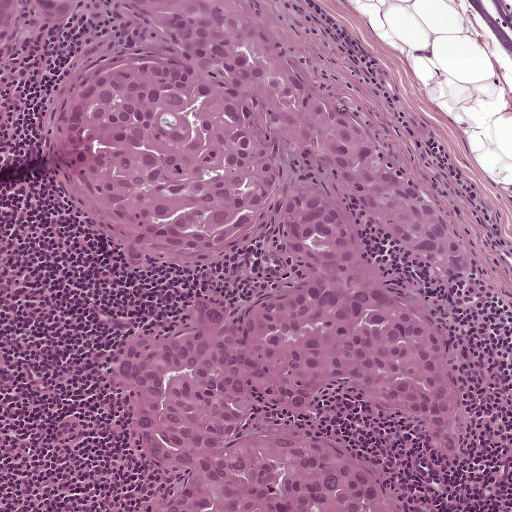
Lymph node section stained with H&E, from a whole-slide image of a breast-cancer sentinel node. Magnification about 10×, about 0.5 mm across the frame.
Outlines of two tumour regions, largest first (closed clockwise paths, crop pixels): region 1: (112, 0), (258, 0), (486, 261), (476, 294), (444, 282), (350, 202), (446, 332), (458, 468), (345, 380), (310, 425), (424, 511), (146, 511), (174, 473), (134, 466), (118, 366), (192, 298), (295, 281), (270, 218), (228, 263), (152, 276), (75, 220), (41, 133), (95, 47), (168, 37); region 2: (0, 0), (109, 0), (92, 7), (66, 29), (33, 37), (12, 65), (0, 67).
About 55% of this field is tumour.